Question: 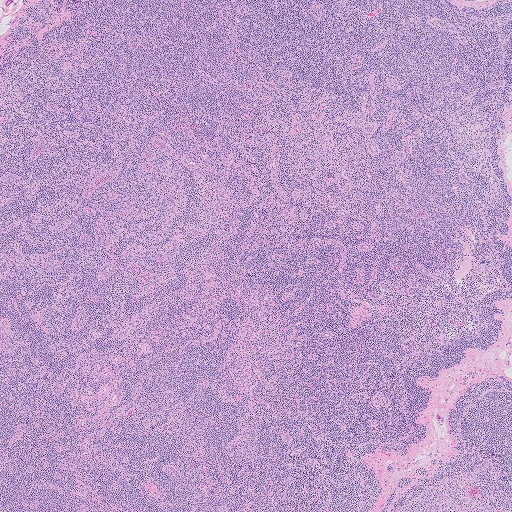
About what magnification does this crop show?

Choices:
 (A) about 20×
 (B) about 10×
 (C) about 5×
 (D) about 40×
 (E) about 2.5×

Answer: (E) about 2.5×
A 2.0-mm field of an H&E-stained sentinel lymph node from a breast-cancer patient (whole-slide image), shown at about 2.5×.